This is a crop of a whole-slide image: an H&E-stained breast-cancer sentinel lymph node section at roughly 10× magnification (the crop spans about 0.46 mm).
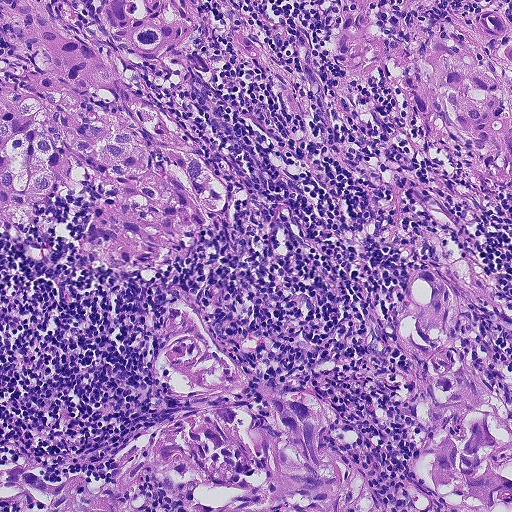
Question: Trace the edge of each tumour region in this crop, as (x, y) pixel points.
Answer: Outlines of three tumour regions, largest first (closed clockwise paths, crop pixels): region 1: (0, 0), (511, 0), (502, 209), (418, 160), (407, 171), (439, 213), (368, 212), (332, 159), (312, 177), (277, 166), (287, 124), (222, 52), (186, 84), (135, 80), (230, 185), (246, 249), (105, 270), (79, 250), (91, 204), (62, 191), (56, 251), (26, 262), (4, 238); region 2: (178, 305), (193, 308), (242, 376), (330, 404), (334, 442), (386, 511), (173, 511), (156, 483), (144, 481), (129, 511), (20, 511), (24, 499), (0, 501), (0, 472), (99, 483), (114, 455), (157, 422), (206, 404), (155, 371), (156, 317); region 3: (455, 246), (479, 279), (479, 300), (463, 311), (458, 330), (463, 355), (511, 417), (511, 511), (453, 511), (429, 503), (410, 468), (411, 450), (425, 437), (419, 420), (421, 380), (416, 362), (390, 331), (410, 275), (436, 247).
About 60% of this field is tumour.